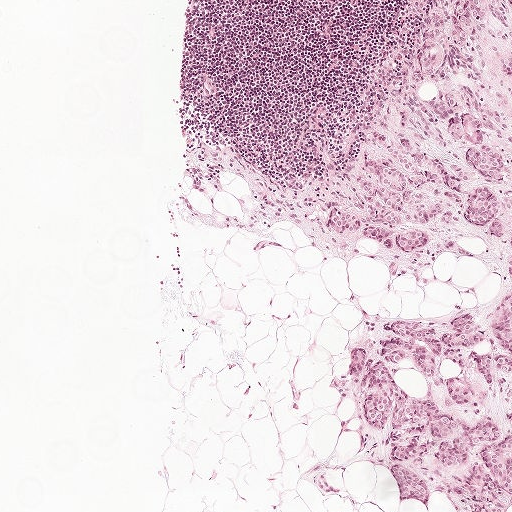
Lymph node section stained with H&E, from a whole-slide image of a breast-cancer sentinel node. Magnification about 5×, about 1 mm across the frame.
One metastatic tumour region; its boundary, reduced to 20 corners and listed clockwise: (447, 0), (511, 0), (511, 511), (401, 504), (392, 477), (358, 455), (348, 400), (333, 383), (357, 328), (451, 315), (500, 294), (494, 253), (478, 236), (416, 273), (394, 272), (370, 253), (340, 260), (323, 252), (322, 225), (374, 94).
The annotated tumour makes up about 25% of the crop.